H&E-stained section of a sentinel lymph node (breast cancer), from a whole-slide image, viewed at about 20×: the field is about 0.23 mm across.
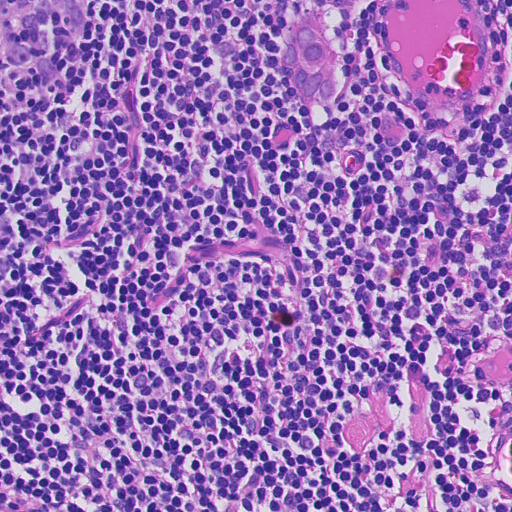
Tumour region outline (a closed clockwise path, crop pixels): (301, 19), (312, 19), (340, 54), (338, 76), (341, 90), (331, 105), (314, 102), (278, 76), (276, 50).
Under 5% of the image area is annotated as tumour.